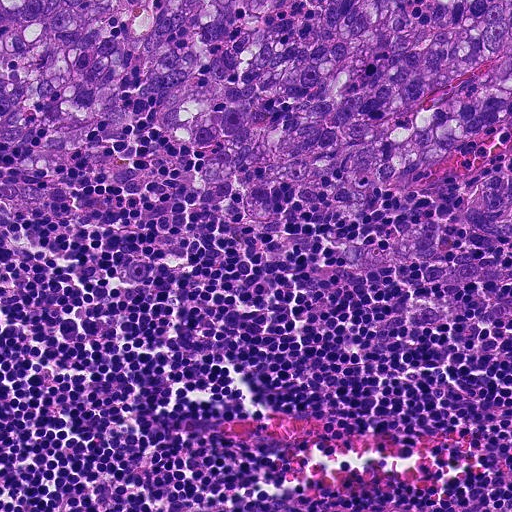
Lymph node section stained with H&E, from a whole-slide image of a breast-cancer sentinel node. Magnification about 20×, about 0.23 mm across the frame.
The outlined metastatic tumour's edge, as a closed clockwise path of 17 points: (0, 0), (511, 0), (511, 280), (463, 290), (406, 269), (315, 264), (336, 241), (400, 230), (420, 208), (390, 206), (370, 228), (307, 235), (247, 220), (194, 186), (185, 154), (132, 126), (0, 132).
Tumour covers about 40% of the frame.